Image:
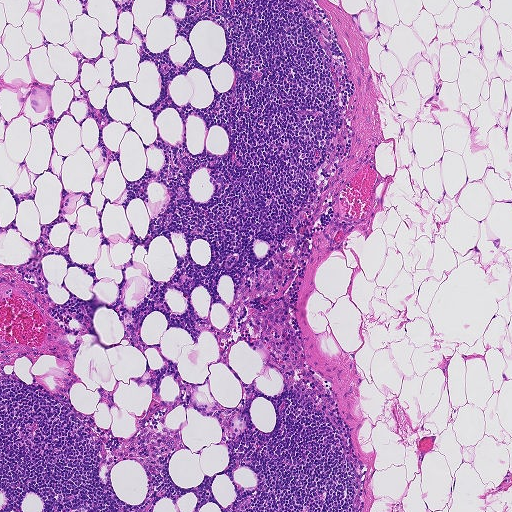
Lymph node section stained with H&E, from a whole-slide image of a breast-cancer sentinel node. Magnification about 5×, about 0.93 mm across the frame.
Question:
Is there metastatic carcinoma in this field?
Answer:
No: no metastatic tumour is outlined anywhere in this field.